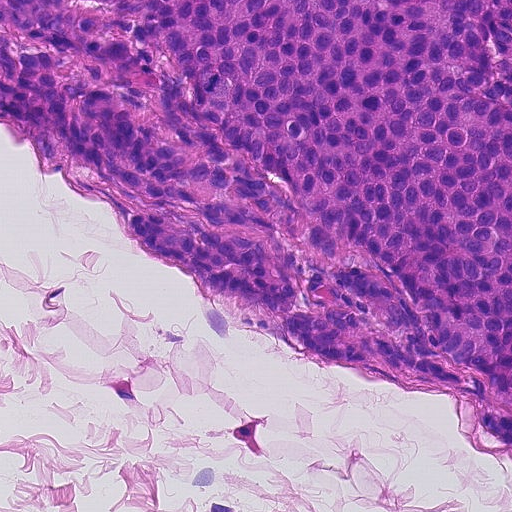
A 0.23-mm field of an H&E-stained sentinel lymph node from a breast-cancer patient (whole-slide image), shown at about 20×.
Tumour region outline (a closed clockwise path, crop pixels): (0, 0), (511, 0), (511, 453), (434, 390), (316, 362), (206, 309), (187, 273), (150, 258), (96, 198), (59, 182), (8, 128).
Tumour covers about 60% of the frame.